Question: 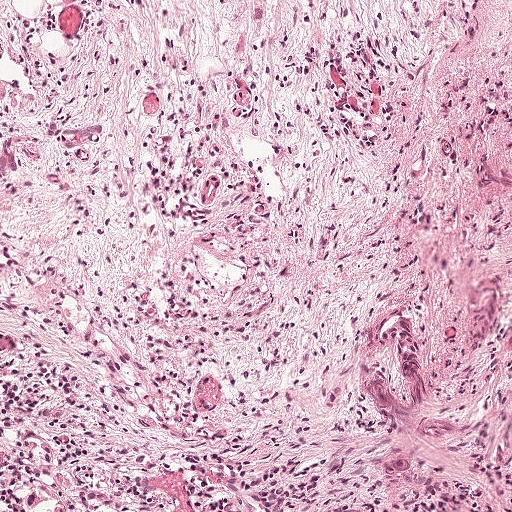
Which magnification is this H&E lymph node field most likely shown at?

Choices:
 (A) about 10×
 (B) about 2.5×
 (C) about 20×
 (D) about 40×
 (E) about 5×

Answer: (A) about 10×
This is a crop of a whole-slide image: an H&E-stained breast-cancer sentinel lymph node section at roughly 10× magnification (the crop spans about 0.5 mm).